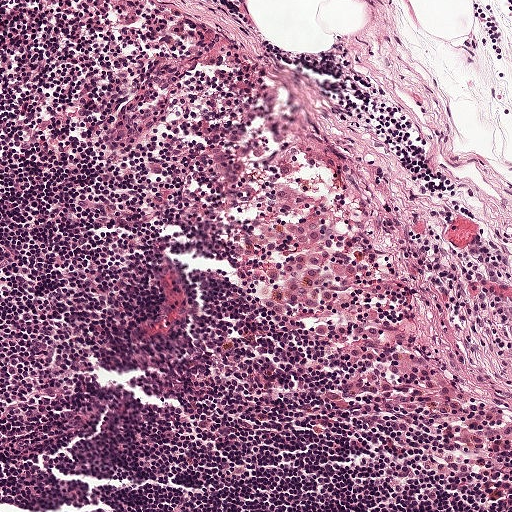
This is a crop of a whole-slide image: an H&E-stained breast-cancer sentinel lymph node section at roughly 10× magnification (the crop spans about 0.5 mm).
Question: Is any metastatic breast cancer visible in this crop?
Answer: No: no metastatic tumour is outlined anywhere in this field.